This is a crop of a whole-slide image: an H&E-stained breast-cancer sentinel lymph node section at roughly 2.5× magnification (the crop spans about 2.0 mm).
Image:
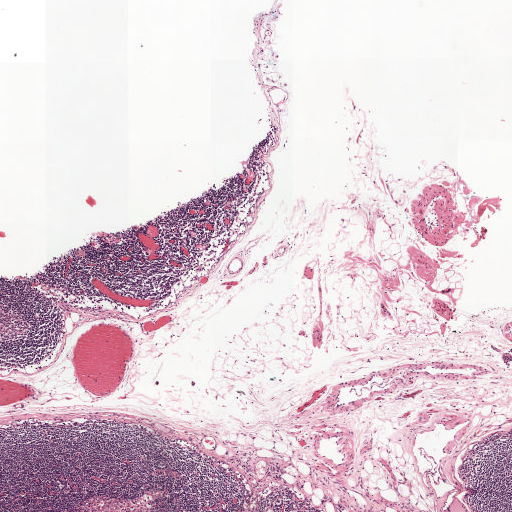
Question:
Which parts of this field are metastatic tumour?
Answer:
Tumour region outline (a closed clockwise path, crop pixels): (511, 348), (511, 363), (510, 368), (507, 368), (505, 364), (501, 360), (501, 356), (502, 353), (508, 352), (510, 349).
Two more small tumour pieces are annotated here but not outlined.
Tumour covers under 5% of the frame.